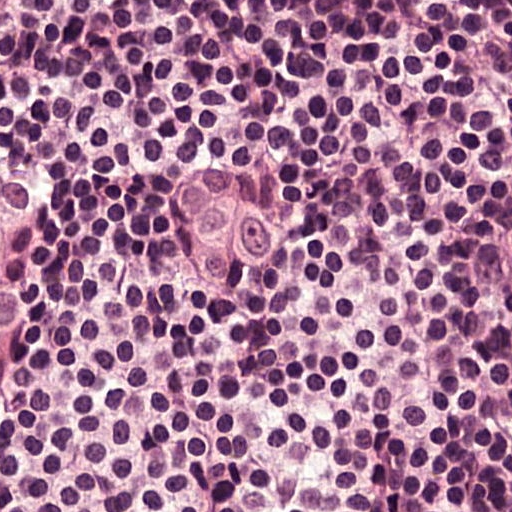
H&E-stained section of a sentinel lymph node (breast cancer), from a whole-slide image, viewed at about 40×: the field is about 0.12 mm across.
Two metastatic tumour regions, each outlined as a closed clockwise path in crop pixels (x, y), largest first: region 1: (193, 165), (288, 183), (311, 196), (316, 204), (316, 249), (306, 278), (246, 314), (222, 314), (190, 299), (161, 260), (156, 215), (167, 178); region 2: (0, 131), (53, 157), (63, 188), (63, 236), (51, 270), (48, 328), (22, 415), (1, 446).
About 10% of this field is tumour.